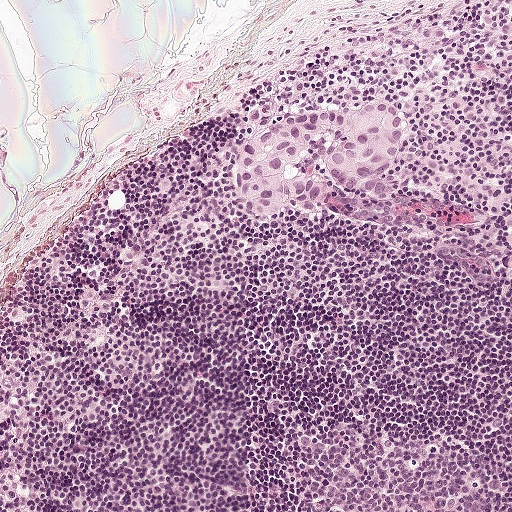
H&E-stained section of a sentinel lymph node (breast cancer), from a whole-slide image, viewed at about 10×: the field is about 0.5 mm across.
Question: Show where the tumour is in this image.
Answer: Two metastatic tumour regions, each outlined as a closed clockwise path in crop pixels (x, y), largest first: region 1: (378, 97), (401, 111), (405, 131), (393, 165), (379, 176), (370, 176), (356, 190), (324, 198), (316, 216), (262, 216), (238, 204), (235, 158), (248, 136), (303, 100), (328, 106); region 2: (506, 252), (511, 253), (511, 273), (509, 272), (508, 272), (507, 270), (504, 269), (504, 268), (502, 268), (502, 267), (500, 267), (496, 263), (498, 260), (498, 258), (502, 253).
The annotated tumour makes up about 5% of the crop.